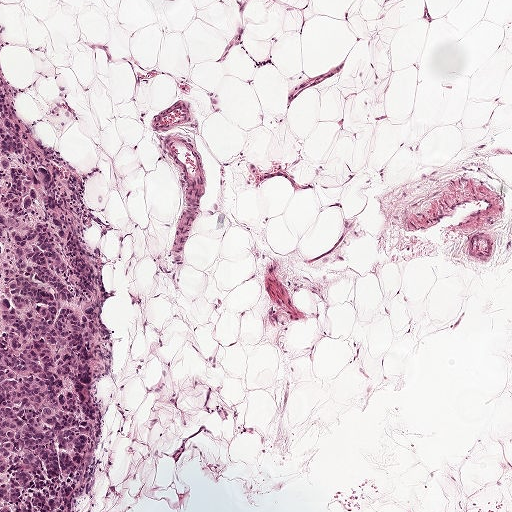
Lymph node section stained with H&E, from a whole-slide image of a breast-cancer sentinel node. Magnification about 5×, about 1 mm across the frame.
One metastatic tumour region; its boundary, reduced to 11 corners and listed clockwise: (0, 78), (15, 120), (60, 180), (102, 286), (98, 357), (105, 378), (98, 395), (104, 436), (99, 481), (77, 511), (0, 511).
Tumour covers about 15% of the frame.